This is a crop of a whole-slide image: an H&E-stained breast-cancer sentinel lymph node section at roughly 10× magnification (the crop spans about 0.5 mm).
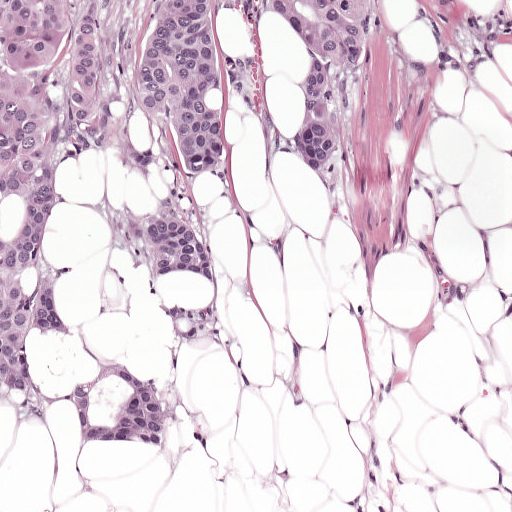
Two metastatic tumour regions, each outlined as a closed clockwise path in crop pixels (x, y), largest first: region 1: (0, 0), (376, 0), (343, 76), (338, 167), (320, 188), (281, 157), (272, 182), (262, 136), (230, 98), (231, 168), (177, 190), (216, 270), (211, 348), (172, 341), (126, 237), (151, 211), (166, 170), (151, 180), (104, 156), (66, 168), (50, 246), (77, 261), (62, 308), (76, 342), (36, 341), (58, 390), (121, 362), (158, 382), (164, 444), (115, 451), (78, 443), (66, 403), (5, 400); region 2: (421, 0), (448, 0), (450, 34).
Tumour covers about 35% of the frame.